Lymph node section stained with H&E, from a whole-slide image of a breast-cancer sentinel node. Magnification about 2.5×, about 2.0 mm across the frame.
Image:
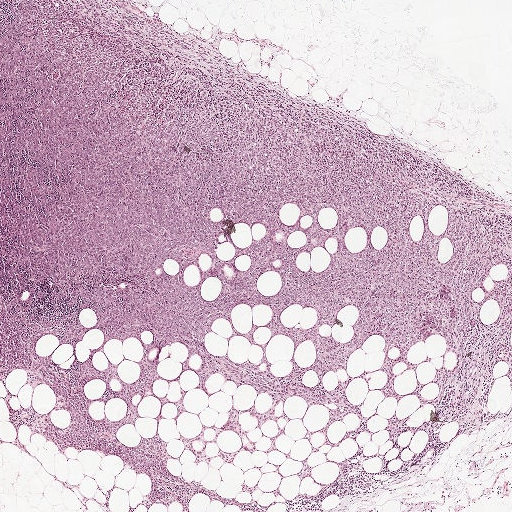
Question:
Is any metastatic breast cancer visible in this crop?
Answer:
Yes.
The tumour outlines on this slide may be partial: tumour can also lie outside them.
Metastatic tumour outline, simplified to 22 points and listed clockwise in crop pixels (x, y): (0, 0), (128, 0), (446, 167), (511, 218), (511, 387), (494, 364), (487, 424), (443, 424), (440, 451), (324, 498), (322, 511), (284, 511), (277, 496), (242, 511), (198, 493), (187, 511), (143, 507), (148, 478), (33, 432), (54, 394), (22, 369), (0, 373).
The outline encloses 75 non-tumour holes totalling about 20% of the region's area.
About 60% of the image area is annotated as tumour.